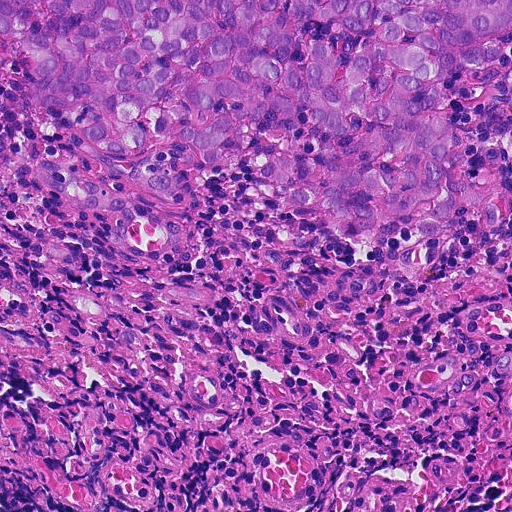
A 0.23-mm field of an H&E-stained sentinel lymph node from a breast-cancer patient (whole-slide image), shown at about 20×.
Boundaries of two metastatic tumour regions, simplified and listed clockwise, largest first: region 1: (0, 0), (511, 0), (511, 45), (446, 84), (466, 177), (491, 171), (498, 225), (484, 232), (474, 204), (456, 204), (449, 240), (353, 240), (290, 211), (251, 157), (218, 171), (176, 142), (158, 163), (182, 190), (152, 197), (126, 170), (136, 158), (85, 144), (0, 61); region 2: (32, 158), (50, 159), (131, 203), (128, 239), (110, 236), (114, 218), (78, 209), (63, 198), (46, 190), (35, 176).
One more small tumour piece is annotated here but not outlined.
About 35% of the image area is annotated as tumour.